Question: 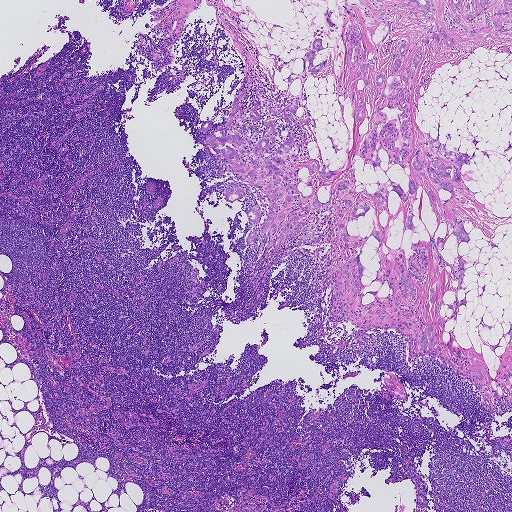
At roughly what magnification is this field shown?

Choices:
 (A) about 2.5×
 (B) about 5×
 (C) about 20×
 (D) about 40×
 (E) about 10×

Answer: (A) about 2.5×
Lymph node section stained with H&E, from a whole-slide image of a breast-cancer sentinel node. Magnification about 2.5×, about 1.9 mm across the frame.
Seven metastatic tumour regions, each outlined as a closed clockwise path in crop pixels (x, y), largest first: region 1: (356, 19), (372, 83), (402, 37), (400, 76), (430, 32), (455, 41), (431, 39), (410, 84), (412, 158), (419, 149), (432, 167), (450, 165), (438, 141), (468, 154), (460, 178), (474, 195), (454, 187), (452, 203), (470, 239), (458, 246), (442, 189), (445, 208), (419, 186), (413, 233), (402, 229), (408, 202), (392, 191), (388, 210), (361, 194), (387, 181), (356, 155), (351, 85), (369, 115), (374, 99), (358, 66), (345, 65), (343, 30); region 2: (450, 0), (511, 0), (511, 33), (506, 35), (496, 34), (494, 27), (491, 22), (492, 17), (489, 13), (482, 14), (470, 21), (461, 14), (461, 22), (459, 24), (454, 23), (452, 18), (455, 11); region 3: (321, 38), (323, 47), (325, 47), (327, 42), (328, 44), (328, 48), (319, 51), (313, 61), (314, 66), (324, 60), (327, 61), (325, 66), (315, 73), (309, 75), (304, 80), (295, 79), (288, 86), (287, 82), (282, 80), (292, 71), (301, 72), (303, 61), (301, 58), (308, 47), (312, 48), (314, 39); region 4: (438, 317), (440, 317), (442, 324), (441, 327), (436, 325), (433, 326), (435, 339), (434, 346), (428, 345), (423, 348), (420, 346), (420, 333), (428, 324), (431, 326), (436, 323); region 5: (483, 316), (483, 320), (484, 323), (493, 327), (490, 331), (487, 328), (486, 327), (481, 330), (480, 334), (481, 337), (484, 341), (490, 345), (493, 345), (497, 344), (498, 339), (501, 337), (502, 333), (505, 334), (506, 333), (509, 329), (511, 324), (511, 344), (506, 345), (510, 336), (508, 335), (503, 337), (499, 344), (502, 346), (495, 349), (495, 352), (480, 340), (477, 333), (477, 328), (474, 327), (479, 323), (480, 319), (479, 318); region 6: (399, 0), (432, 0), (435, 10), (432, 11), (423, 11); region 7: (474, 359), (476, 360), (483, 368), (483, 372), (482, 379), (479, 381), (476, 379), (474, 375), (476, 368).
One more annotated tumour region covers about 5% of the frame and lies mostly in its top right.
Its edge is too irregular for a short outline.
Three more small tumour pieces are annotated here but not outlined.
About 10% of the image area is annotated as tumour.